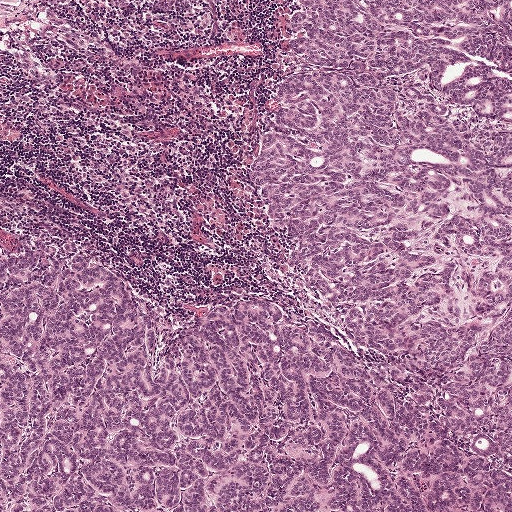
This is a crop of a whole-slide image: an H&E-stained breast-cancer sentinel lymph node section at roughly 5× magnification (the crop spans about 1 mm).
Question: Outline the metastatic carcinoma in this image, as closed paths of (x, y) pixel coordinates.
Answer: Metastatic tumour outline, simplified to 15 points and listed clockwise in crop pixels (x, y): (511, 0), (511, 511), (0, 511), (0, 213), (138, 288), (152, 318), (151, 375), (175, 323), (238, 294), (300, 308), (353, 351), (390, 358), (340, 334), (252, 177), (290, 1).
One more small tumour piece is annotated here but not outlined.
The annotated tumour makes up about 70% of the crop.